Question: 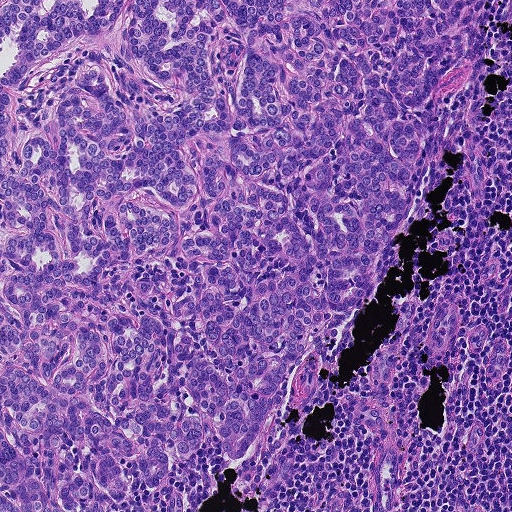
H&E-stained section of a sentinel lymph node (breast cancer), from a whole-slide image, viewed at about 10×: the field is about 0.46 mm across.
Estimate the proportion of this field that is metastatic tumour.

Choices:
 (A) none: no tumour is outlined
 (B) about 10% to 20%
 (C) about 50% or more
 (D) about 25% to 45%
 (E) about 5% or less

Answer: (C) about 50% or more
About 75% of the field is tumour.
Metastatic tumour outline, simplified to 23 points and listed clockwise in crop pixels (x, y): (0, 0), (482, 0), (484, 67), (456, 66), (431, 97), (476, 80), (506, 91), (477, 129), (486, 198), (473, 195), (458, 138), (429, 210), (392, 240), (370, 297), (324, 353), (303, 354), (251, 451), (232, 462), (208, 424), (199, 453), (170, 458), (183, 511), (0, 511).